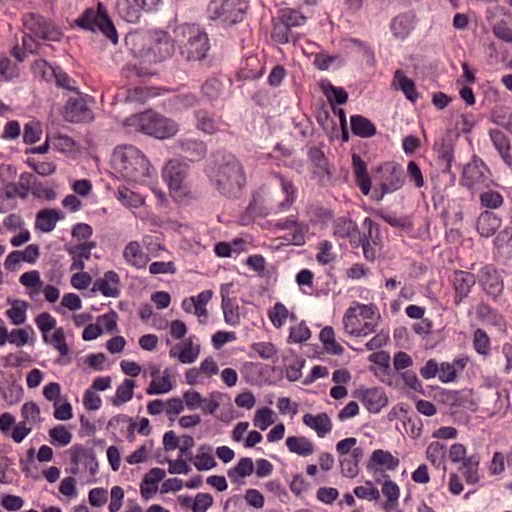
H&E-stained section of a sentinel lymph node (breast cancer), from a whole-slide image, viewed at about 40×: the field is about 0.12 mm across.
Metastatic tumour outline, simplified to 11 points and listed clockwise in crop pixels (x, y): (461, 0), (415, 119), (331, 244), (284, 266), (190, 284), (131, 282), (90, 260), (40, 200), (37, 129), (78, 38), (78, 4).
About 35% of this field is tumour.